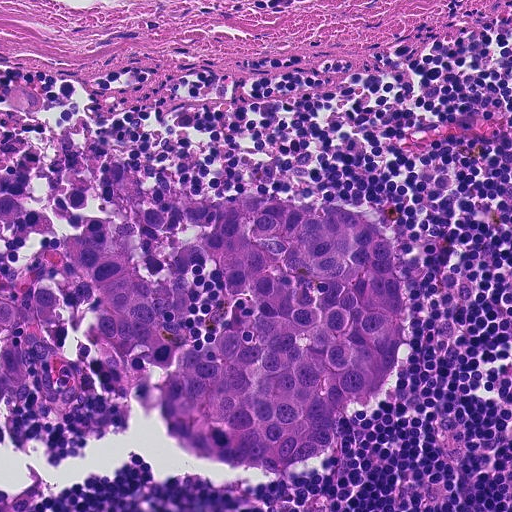
Lymph node section stained with H&E, from a whole-slide image of a breast-cancer sentinel node. Magnification about 20×, about 0.23 mm across the frame.
Two metastatic tumour regions, each outlined as a closed clockwise path in crop pixels (x, y), largest first: region 1: (124, 168), (157, 206), (257, 195), (382, 222), (396, 243), (403, 309), (396, 362), (331, 447), (287, 474), (211, 460), (165, 434), (142, 401), (0, 416), (0, 290), (26, 238), (2, 228), (0, 201), (86, 189), (106, 206), (98, 171); region 2: (40, 480), (30, 511), (0, 511), (0, 486), (16, 490).
The annotated tumour makes up about 35% of the crop.